Image:
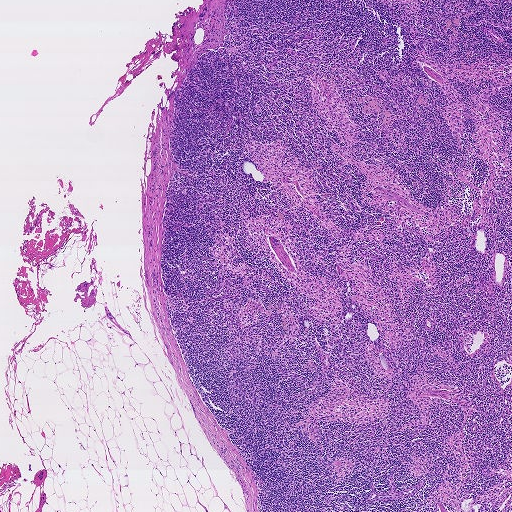
H&E-stained section of a sentinel lymph node (breast cancer), from a whole-slide image, viewed at about 2.5×: the field is about 1.9 mm across.
Question:
Is any metastatic breast cancer visible in this crop?
Answer:
No: no metastatic tumour is outlined anywhere in this field.